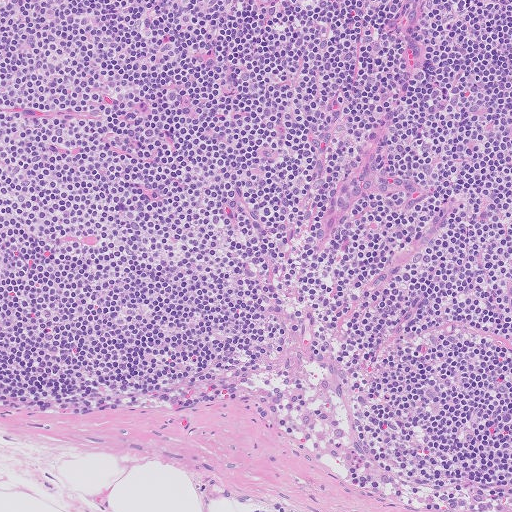
This is a crop of a whole-slide image: an H&E-stained breast-cancer sentinel lymph node section at roughly 10× magnification (the crop spans about 0.51 mm).